Image:
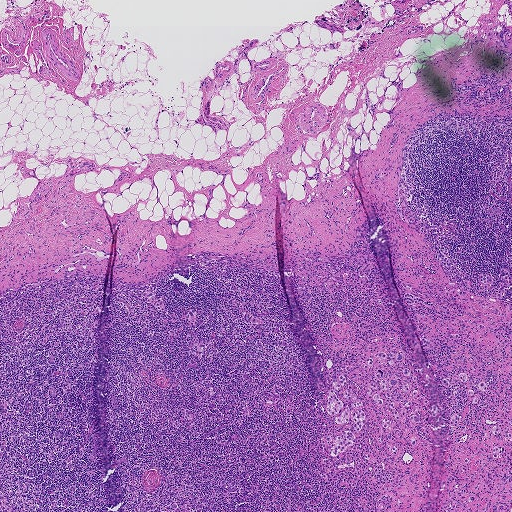
Lymph node section stained with H&E, from a whole-slide image of a breast-cancer sentinel node. Magnification about 2.5×, about 1.9 mm across the frame.
Question:
Is there metastatic carcinoma in this field?
Answer:
Yes.
Seven metastatic tumour regions, each outlined as a closed clockwise path in crop pixels (x, y), largest first: region 1: (341, 375), (345, 376), (347, 383), (344, 386), (341, 385), (340, 390), (350, 391), (362, 402), (365, 419), (359, 432), (356, 432), (354, 429), (354, 422), (348, 423), (356, 438), (356, 442), (354, 445), (348, 447), (345, 452), (332, 456), (327, 452), (322, 453), (320, 446), (328, 434), (334, 435), (335, 416), (330, 415), (325, 410), (326, 395), (327, 391), (334, 389), (331, 381); region 2: (409, 368), (417, 378), (415, 380), (408, 377), (409, 383), (419, 394), (415, 397), (409, 391), (404, 393), (402, 387), (406, 382), (398, 382), (400, 393), (395, 401), (410, 398), (411, 407), (417, 409), (415, 414), (419, 422), (402, 415), (400, 421), (397, 420), (393, 412), (395, 410), (389, 406), (382, 412), (365, 391), (369, 380), (377, 384), (380, 380), (374, 376), (376, 370), (382, 369), (387, 380), (394, 376), (403, 378), (403, 369); region 3: (406, 292), (409, 292), (421, 299), (428, 300), (437, 305), (444, 305), (450, 309), (453, 306), (455, 307), (455, 310), (453, 310), (450, 310), (451, 312), (450, 315), (446, 315), (440, 313), (436, 307), (429, 307), (419, 303), (409, 305), (404, 301), (404, 294); region 4: (382, 351), (388, 354), (392, 352), (401, 352), (403, 355), (403, 358), (400, 360), (394, 359), (396, 363), (394, 366), (391, 366), (378, 362), (374, 356), (376, 353); region 5: (503, 268), (506, 269), (509, 272), (511, 278), (511, 285), (510, 287), (506, 287), (503, 288), (504, 295), (502, 297), (499, 298), (496, 297), (497, 294), (500, 293), (497, 288), (498, 284), (500, 282), (507, 283), (506, 282), (501, 278), (499, 274), (500, 269); region 6: (453, 414), (458, 415), (461, 421), (460, 424), (466, 425), (466, 432), (464, 433), (461, 432), (459, 430), (460, 427), (458, 425), (458, 422), (457, 425), (454, 427), (451, 426), (449, 424), (450, 417); region 7: (482, 273), (492, 276), (493, 279), (492, 282), (489, 284), (482, 283), (480, 281), (478, 277), (479, 274).
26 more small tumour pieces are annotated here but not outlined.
Under 5% of the image area is annotated as tumour.

Image:
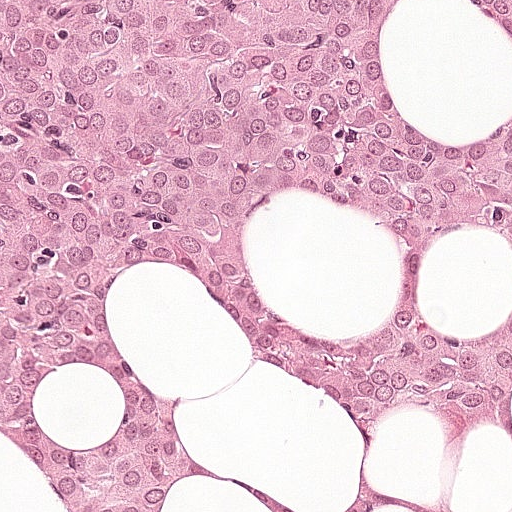
Lymph node section stained with H&E, from a whole-slide image of a breast-cancer sentinel node. Magnification about 20×, about 0.25 mm across the frame.
Question:
Is there metastatic carcinoma in this field?
Answer:
Yes.
Boundaries of two metastatic tumour regions, simplified and listed clockwise, largest first: region 1: (0, 0), (400, 0), (405, 122), (511, 101), (511, 240), (461, 216), (422, 265), (431, 322), (511, 301), (507, 422), (360, 428), (192, 261), (124, 278), (102, 332), (307, 506), (372, 476), (468, 511), (282, 511), (224, 468), (73, 511), (0, 425); region 2: (488, 0), (511, 0), (511, 35), (509, 28), (505, 22), (496, 15), (490, 2).
Region 1 encloses two non-tumour holes totalling about 15% of its area.
The annotated tumour makes up about 60% of the crop.

Image:
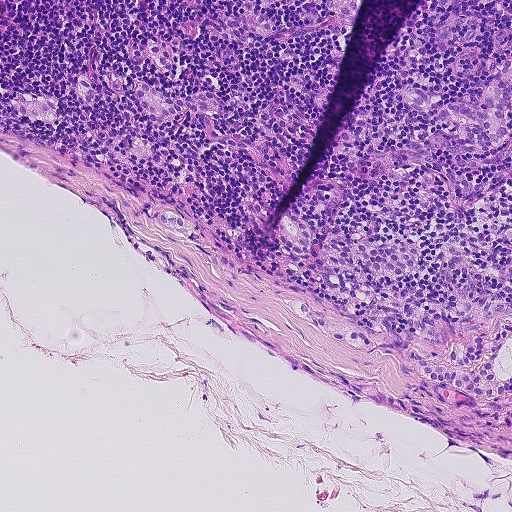
Lymph node section stained with H&E, from a whole-slide image of a breast-cancer sentinel node. Magnification about 10×, about 0.46 mm across the frame.
Question:
Is there metastatic carcinoma in this field?
Answer:
Yes.
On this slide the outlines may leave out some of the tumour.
Tumour region outline (a closed clockwise path, crop pixels): (300, 0), (366, 0), (269, 230), (360, 103), (419, 0), (511, 0), (511, 428), (376, 337), (376, 354), (284, 300), (324, 306), (168, 233), (120, 158), (24, 123), (6, 93), (136, 70), (130, 42), (202, 52), (234, 16), (287, 29).
About 45% of the image area is annotated as tumour.

Image:
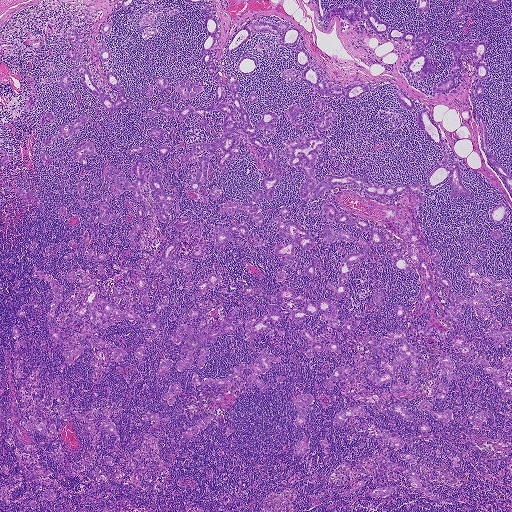
This is a crop of a whole-slide image: an H&E-stained breast-cancer sentinel lymph node section at roughly 2.5× magnification (the crop spans about 1.9 mm).
Question:
Is there metastatic carcinoma in this field?
Answer:
Yes.
Eight metastatic tumour regions, each outlined as a closed clockwise path in crop pixels (x, y), largest first: region 1: (313, 131), (326, 143), (313, 162), (318, 181), (350, 173), (375, 185), (422, 183), (424, 197), (413, 206), (414, 214), (428, 254), (431, 247), (437, 250), (452, 285), (440, 285), (429, 258), (434, 293), (427, 305), (420, 305), (419, 274), (393, 223), (406, 221), (397, 212), (412, 204), (412, 195), (381, 197), (352, 184), (302, 199), (298, 190), (305, 175), (300, 164), (290, 166), (290, 159), (279, 153), (286, 140), (302, 133), (311, 138); region 2: (95, 285), (97, 298), (128, 308), (145, 317), (154, 312), (162, 298), (168, 300), (156, 314), (159, 329), (157, 336), (150, 339), (148, 336), (154, 331), (144, 328), (144, 321), (120, 320), (103, 327), (96, 323), (93, 325), (100, 338), (126, 351), (124, 358), (118, 362), (108, 356), (108, 348), (96, 349), (90, 345), (91, 322), (88, 316), (81, 316), (72, 328), (65, 326), (64, 322), (72, 309), (82, 303), (89, 289); region 3: (396, 328), (420, 352), (417, 389), (397, 392), (389, 389), (397, 382), (409, 382), (408, 360), (395, 368), (395, 377), (388, 382), (377, 385), (369, 380), (368, 365), (373, 365), (378, 376), (387, 367), (380, 367), (380, 356), (364, 343), (363, 334), (368, 332), (373, 340), (379, 341); region 4: (326, 224), (334, 232), (337, 230), (340, 229), (368, 242), (369, 250), (366, 256), (363, 259), (350, 265), (350, 273), (344, 284), (346, 287), (349, 289), (348, 293), (339, 300), (332, 297), (331, 294), (333, 291), (327, 287), (328, 284), (334, 286), (337, 285), (339, 282), (338, 271), (343, 258), (349, 253), (360, 251), (362, 248), (353, 241), (339, 239), (336, 239), (333, 242), (330, 242), (326, 241), (324, 238), (323, 227); region 5: (237, 306), (232, 324), (236, 325), (234, 330), (202, 347), (210, 351), (202, 368), (198, 365), (197, 347), (191, 364), (184, 370), (176, 368), (176, 363), (187, 355), (187, 350), (184, 354), (180, 352), (187, 334), (182, 333), (182, 342), (178, 344), (170, 339), (172, 330), (184, 324), (194, 332), (201, 317), (188, 316), (190, 308), (199, 308), (205, 324), (211, 321), (211, 328), (220, 324); region 6: (300, 43), (310, 61), (314, 62), (326, 77), (327, 89), (337, 86), (346, 90), (351, 86), (360, 83), (367, 86), (368, 91), (355, 99), (348, 99), (343, 95), (337, 97), (318, 94), (304, 81), (282, 78), (282, 73), (291, 69), (302, 74), (306, 66), (302, 67), (297, 63), (295, 57), (297, 51), (293, 50); region 7: (475, 39), (478, 39), (485, 43), (487, 49), (480, 62), (485, 65), (488, 71), (487, 77), (480, 82), (484, 87), (481, 99), (478, 99), (475, 95), (477, 80), (475, 68), (470, 64), (471, 58), (467, 53), (464, 53), (460, 58), (463, 66), (455, 75), (457, 85), (455, 88), (445, 92), (432, 91), (433, 86), (447, 79), (451, 74), (447, 69), (453, 62), (454, 56), (450, 50), (445, 48), (445, 42), (451, 41), (459, 43), (464, 41), (470, 44), (474, 42); region 8: (266, 348), (280, 359), (278, 363), (270, 361), (269, 370), (260, 374), (258, 378), (266, 382), (268, 387), (262, 392), (256, 386), (248, 383), (246, 379), (256, 370), (254, 369), (245, 369), (240, 377), (230, 387), (193, 384), (192, 375), (196, 372), (199, 381), (208, 378), (222, 379), (230, 375), (234, 367), (242, 362), (254, 363).
Region 3 encloses a non-tumour hole of about 10% of its area.
One more annotated tumour region covers under 5% of the frame and lies mostly in its top left.
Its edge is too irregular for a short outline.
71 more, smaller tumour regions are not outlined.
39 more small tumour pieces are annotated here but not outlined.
The annotated tumour makes up about 20% of the crop.